H&E-stained section of a sentinel lymph node (breast cancer), from a whole-slide image, viewed at about 5×: the field is about 1 mm across.
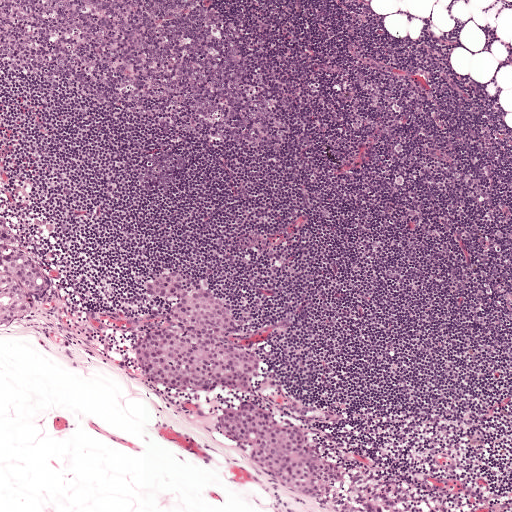
Three metastatic tumour regions, each outlined as a closed clockwise path in crop pixels (x, y), largest first: region 1: (166, 262), (192, 270), (230, 307), (256, 351), (259, 364), (252, 388), (228, 398), (164, 389), (143, 374), (136, 338), (145, 329), (168, 325), (172, 298), (147, 297), (140, 286), (144, 274), (153, 265); region 2: (252, 401), (278, 410), (312, 433), (342, 461), (347, 473), (342, 484), (321, 500), (309, 499), (262, 476), (216, 430), (216, 417), (225, 408); region 3: (0, 215), (7, 222), (18, 246), (40, 260), (48, 270), (50, 282), (46, 294), (34, 298), (32, 310), (25, 321), (0, 327), (0, 269), (3, 269), (0, 263).
About 10% of the image area is annotated as tumour.